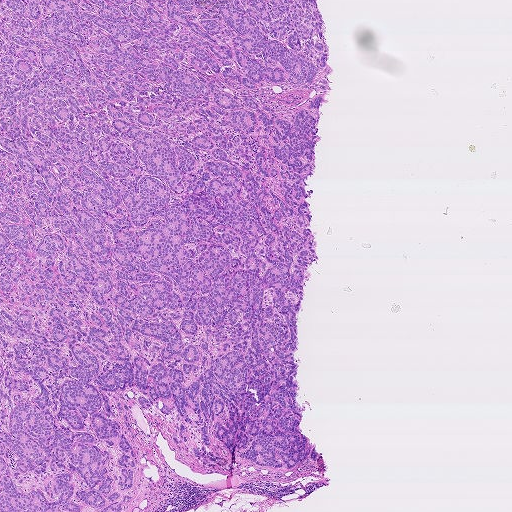
H&E-stained section of a sentinel lymph node (breast cancer), from a whole-slide image, viewed at about 2.5×: the field is about 1.9 mm across.
One metastatic tumour region; its boundary, reduced to 20 corners and listed clockwise: (0, 0), (316, 0), (333, 72), (304, 180), (318, 260), (293, 353), (300, 427), (323, 453), (287, 470), (207, 466), (193, 454), (196, 427), (174, 443), (175, 410), (142, 408), (148, 397), (129, 388), (138, 464), (122, 509), (0, 511).
Tumour covers about 55% of the frame.